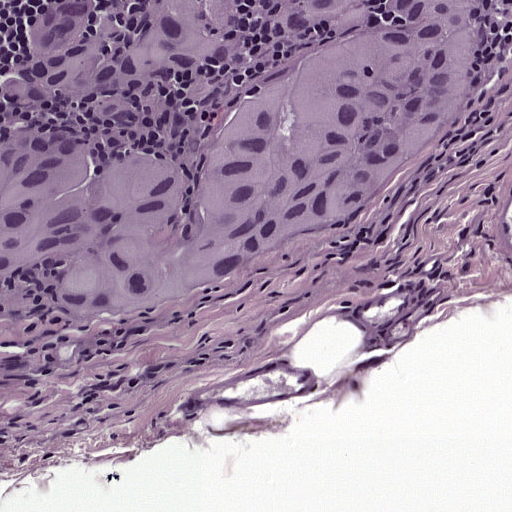
A 0.25-mm field of an H&E-stained sentinel lymph node from a breast-cancer patient (whole-slide image), shown at about 20×.
Boundaries of two metastatic tumour regions, simplified and listed clockwise, largest first: region 1: (43, 0), (90, 0), (90, 33), (129, 28), (141, 0), (489, 0), (490, 16), (449, 148), (348, 242), (262, 283), (127, 314), (82, 315), (40, 296), (40, 267), (0, 289), (0, 66); region 2: (511, 185), (511, 235), (504, 234), (509, 189).
The annotated tumour makes up about 45% of the crop.